Image:
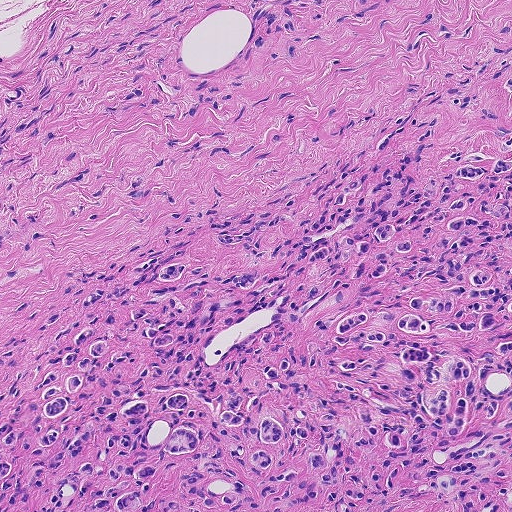
Lymph node section stained with H&E, from a whole-slide image of a breast-cancer sentinel node. Magnification about 10×, about 0.46 mm across the frame.
Question:
Which parts of this field are metastatic tumour? Answer with the outline of each region, in pixels.
Answer:
One metastatic tumour region; its boundary, reduced to 6 corners and listed clockwise: (511, 44), (511, 511), (0, 511), (0, 360), (144, 257), (288, 188).
The annotated tumour makes up about 60% of the crop.